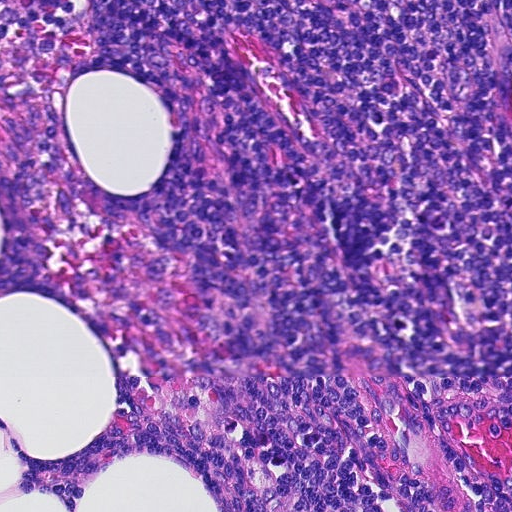
H&E-stained section of a sentinel lymph node (breast cancer), from a whole-slide image, viewed at about 20×: the field is about 0.23 mm across.
Question: Is there metastatic carcinoma in this field?
Answer: No: no metastatic tumour is outlined anywhere in this field.